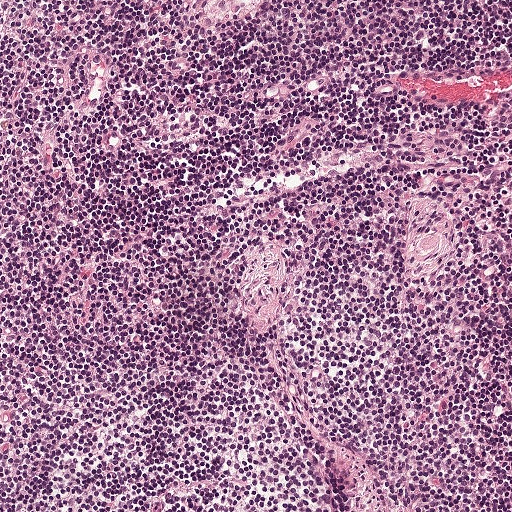
This is a crop of a whole-slide image: an H&E-stained breast-cancer sentinel lymph node section at roughly 10× magnification (the crop spans about 0.5 mm).
Question: Is any metastatic breast cancer visible in this crop?
Answer: No, this field holds no outlined metastasis.